A 0.25-mm field of an H&E-stained sentinel lymph node from a breast-cancer patient (whole-slide image), shown at about 20×.
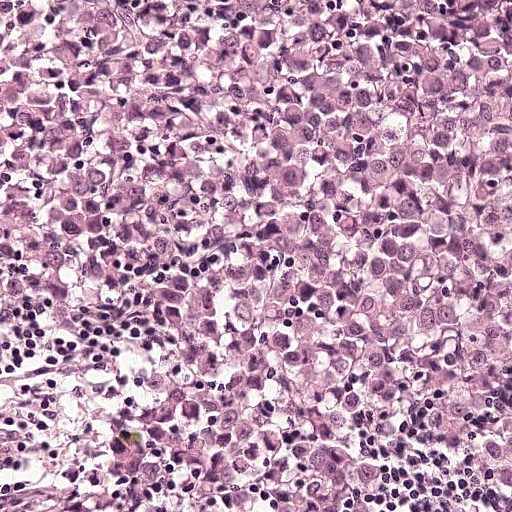
Metastatic tumour is annotated in this field.
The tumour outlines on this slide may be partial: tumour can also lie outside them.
Outlines of two tumour regions, largest first (closed clockwise paths, crop pixels): region 1: (219, 0), (511, 0), (511, 511), (148, 511), (148, 371), (126, 282), (124, 191), (148, 96); region 2: (0, 0), (103, 0), (80, 78), (48, 230), (0, 328).
The annotated tumour makes up about 80% of the crop.